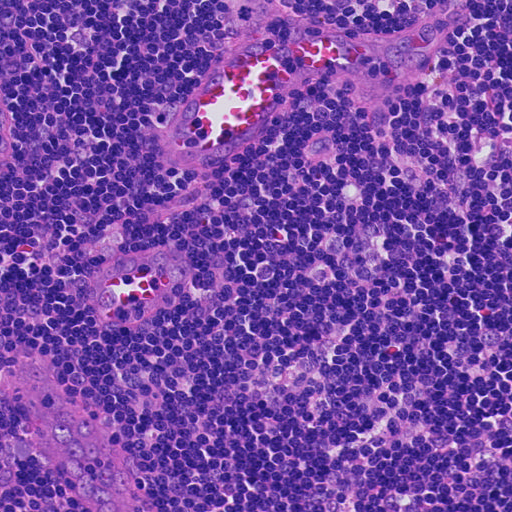
This is a crop of a whole-slide image: an H&E-stained breast-cancer sentinel lymph node section at roughly 20× magnification (the crop spans about 0.23 mm).